Question: 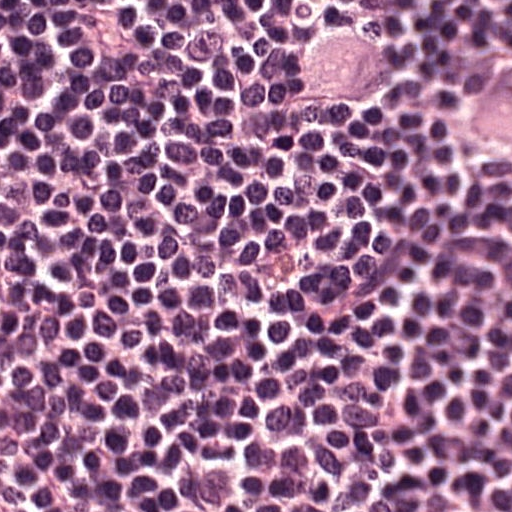
H&E-stained section of a sentinel lymph node (breast cancer), from a whole-slide image, viewed at about 40×: the field is about 0.12 mm across.
What fraction of the image area is metastatic tumour?

Choices:
 (A) about 5% or less
 (B) about 50% or more
 (C) about 25% to 45%
 (D) none: no tumour is outlined
 (E) about 10% to 20%

Answer: (E) about 10% to 20%
About 15% of the field is tumour.
The outlined metastatic tumour's edge, as a closed clockwise path of 15 points: (270, 2), (361, 2), (418, 31), (492, 42), (463, 42), (475, 54), (503, 54), (511, 63), (511, 189), (463, 189), (378, 162), (372, 150), (321, 133), (281, 94), (258, 59).